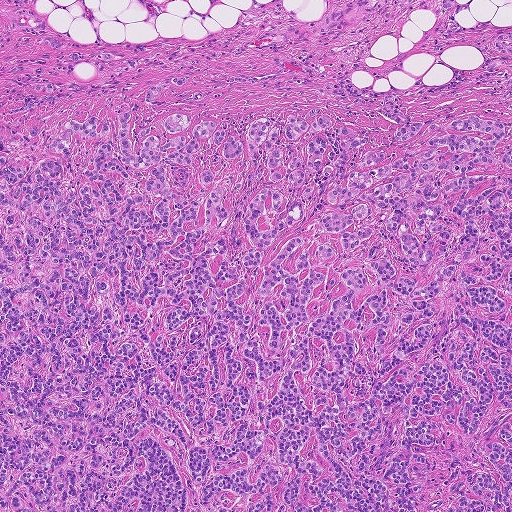
Lymph node section stained with H&E, from a whole-slide image of a breast-cancer sentinel node. Magnification about 5×, about 0.93 mm across the frame.
Metastatic tumour is annotated in this field.
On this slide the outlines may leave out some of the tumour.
Outlines of four tumour regions, largest first (closed clockwise paths, crop pixels): region 1: (180, 75), (202, 103), (162, 101), (246, 141), (317, 106), (384, 131), (393, 91), (417, 119), (511, 121), (511, 168), (469, 174), (505, 176), (511, 511), (0, 511), (0, 129), (36, 122), (47, 154), (94, 114), (116, 144), (126, 108), (136, 142), (168, 112), (146, 89); region 2: (47, 82), (62, 87), (54, 94), (46, 94), (32, 89), (32, 85); region 3: (48, 36), (55, 38), (61, 42), (61, 49), (53, 49), (47, 44), (43, 37); region 4: (110, 53), (117, 56), (124, 58), (118, 61), (109, 61), (102, 60), (95, 56), (103, 54).
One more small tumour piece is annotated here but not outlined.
The annotated tumour makes up about 75% of the crop.